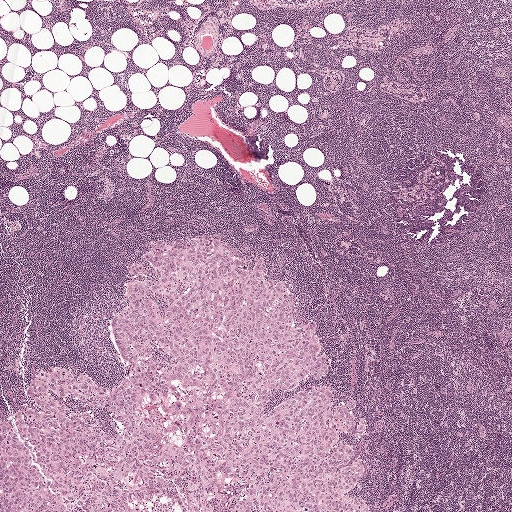
Lymph node section stained with H&E, from a whole-slide image of a breast-cancer sentinel node. Magnification about 2.5×, about 2.0 mm across the frame.
Metastatic tumour outline, simplified to 22 points and listed clockwise in crop pixels (x, y): (155, 240), (215, 241), (251, 270), (262, 256), (314, 324), (327, 372), (265, 413), (320, 385), (332, 412), (353, 402), (364, 434), (337, 442), (364, 468), (346, 494), (370, 511), (0, 511), (0, 420), (32, 411), (42, 369), (120, 384), (127, 267), (152, 279).
About 25% of this field is tumour.